Question: 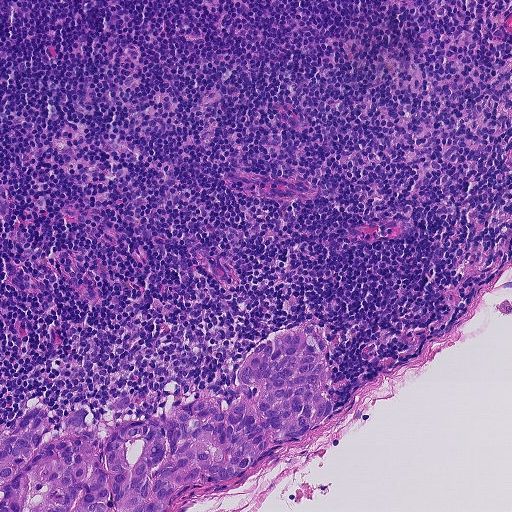
A 0.46-mm field of an H&E-stained sentinel lymph node from a breast-cancer patient (whole-slide image), shown at about 10×.
Roughly what share of this field is metastatic tumour?

Choices:
 (A) about 50% or more
 (B) none: no tumour is outlined
 (C) about 5% or less
 (D) about 25% to 45%
 (E) about 10% to 20%

Answer: (E) about 10% to 20%
About 15% of the field is tumour.
Metastatic tumour outline, simplified to 21 points and listed clockwise in crop pixels (x, y): (328, 328), (332, 414), (320, 428), (228, 482), (176, 493), (168, 509), (0, 511), (0, 430), (38, 405), (51, 410), (48, 428), (86, 403), (94, 420), (111, 422), (126, 392), (142, 420), (208, 395), (222, 412), (260, 393), (235, 372), (276, 330).